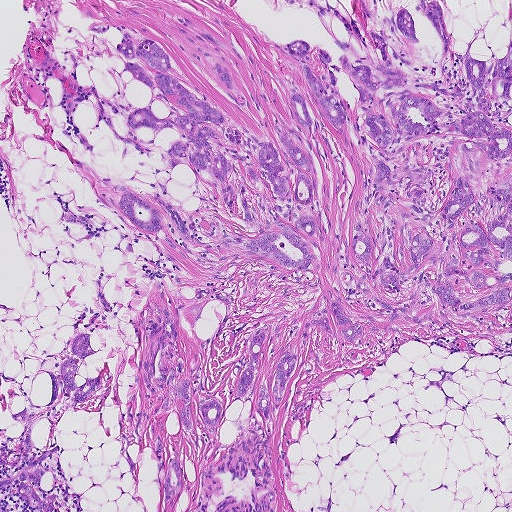
H&E-stained section of a sentinel lymph node (breast cancer), from a whole-slide image, viewed at about 5×: the field is about 0.93 mm across.
Question: Which parts of this field are metastatic tumour? Answer with the outline of each region, in pixels.
Answer: Outlines of the eight largest metastatic tumour regions, each a closed clockwise path in crop pixels (x, y), largest first: region 1: (439, 0), (450, 44), (447, 87), (466, 81), (456, 51), (470, 42), (488, 67), (511, 34), (511, 263), (500, 268), (511, 303), (457, 312), (438, 300), (417, 322), (347, 340), (330, 313), (335, 340), (312, 323), (303, 348), (312, 315), (336, 299), (352, 317), (377, 311), (354, 286), (350, 243), (373, 178), (341, 63), (357, 54), (333, 38), (382, 61), (370, 28), (396, 49), (391, 17), (404, 8), (420, 42), (404, 38), (404, 65), (434, 80), (444, 48), (413, 9); region 2: (124, 34), (159, 45), (185, 89), (226, 118), (213, 124), (224, 135), (249, 137), (241, 126), (284, 165), (275, 115), (297, 133), (316, 167), (315, 203), (296, 208), (315, 220), (309, 268), (214, 244), (185, 259), (122, 212), (114, 185), (158, 208), (180, 246), (213, 240), (219, 225), (260, 236), (208, 169), (188, 155), (166, 168), (183, 137), (141, 127), (154, 144), (132, 140), (132, 109), (169, 112), (122, 72), (138, 60), (115, 48); region 3: (290, 41), (306, 41), (310, 46), (310, 64), (316, 75), (321, 74), (324, 69), (317, 60), (316, 45), (331, 56), (331, 62), (328, 65), (334, 65), (340, 68), (339, 74), (330, 67), (329, 69), (336, 78), (335, 84), (346, 114), (346, 120), (343, 126), (346, 137), (332, 126), (317, 106), (304, 100), (312, 123), (309, 127), (300, 126), (290, 108), (292, 78), (302, 93), (315, 104), (297, 65), (284, 51), (285, 45); region 4: (177, 15), (188, 17), (192, 21), (189, 31), (206, 32), (220, 41), (238, 90), (247, 98), (250, 91), (254, 94), (261, 103), (259, 114), (250, 101), (251, 110), (244, 106), (241, 110), (211, 70), (202, 62), (186, 56), (178, 47), (178, 25), (175, 20); region 5: (83, 332), (88, 333), (93, 350), (98, 352), (85, 357), (78, 368), (75, 379), (78, 387), (93, 377), (100, 376), (100, 382), (90, 398), (74, 405), (62, 392), (63, 381), (59, 370), (61, 364), (66, 360), (77, 358), (70, 350), (70, 344), (73, 338); region 6: (287, 353), (293, 353), (297, 357), (296, 368), (284, 389), (274, 419), (270, 409), (267, 422), (260, 414), (255, 402), (264, 372), (271, 394), (277, 360); region 7: (50, 465), (55, 469), (57, 480), (55, 481), (51, 474), (46, 472), (40, 481), (45, 490), (50, 494), (55, 492), (56, 494), (52, 511), (38, 511), (36, 504), (31, 500), (26, 500), (16, 494), (19, 484), (17, 479), (18, 473), (40, 466); region 8: (181, 360), (190, 383), (190, 414), (192, 426), (189, 430), (184, 428), (179, 416), (181, 400), (176, 398), (166, 409), (155, 414), (162, 402), (168, 378), (176, 369), (176, 363).
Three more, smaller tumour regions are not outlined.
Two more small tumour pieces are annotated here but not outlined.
About 30% of this field is tumour.